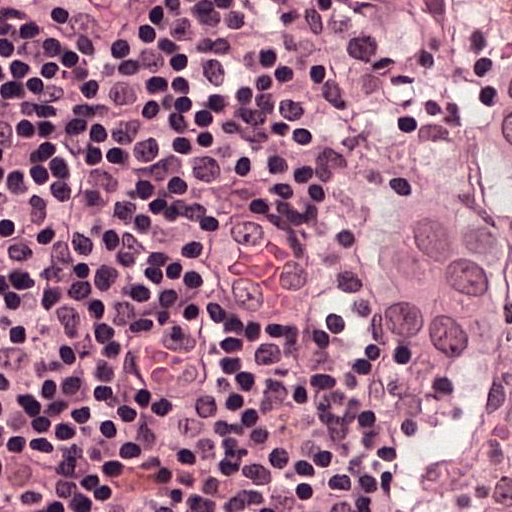
This is a crop of a whole-slide image: an H&E-stained breast-cancer sentinel lymph node section at roughly 40× magnification (the crop spans about 0.12 mm).
Boundaries of two metastatic tumour regions, simplified and listed clockwise, largest first: region 1: (466, 160), (511, 208), (511, 371), (469, 403), (439, 411), (366, 410), (332, 378), (316, 326), (316, 276), (337, 216), (362, 182), (389, 164); region 2: (485, 0), (511, 13), (511, 179), (498, 173), (486, 153), (470, 105), (470, 80), (445, 39), (416, 23), (341, 21), (311, 1).
Tumour covers about 20% of the frame.